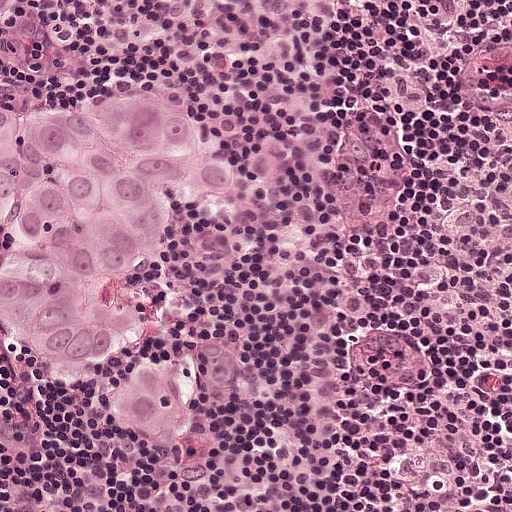
H&E-stained section of a sentinel lymph node (breast cancer), from a whole-slide image, viewed at about 20×: the field is about 0.25 mm across.
Metastatic tumour is annotated in this field.
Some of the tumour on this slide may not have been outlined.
Outlines of two tumour regions, largest first (closed clockwise paths, crop pixels): region 1: (156, 88), (214, 125), (250, 204), (240, 216), (208, 218), (177, 204), (168, 251), (128, 294), (193, 380), (195, 420), (182, 438), (153, 450), (132, 442), (112, 410), (114, 367), (53, 362), (19, 342), (3, 318), (0, 90), (93, 104); region 2: (0, 0), (17, 0), (6, 23), (0, 30).
About 20% of the image area is annotated as tumour.